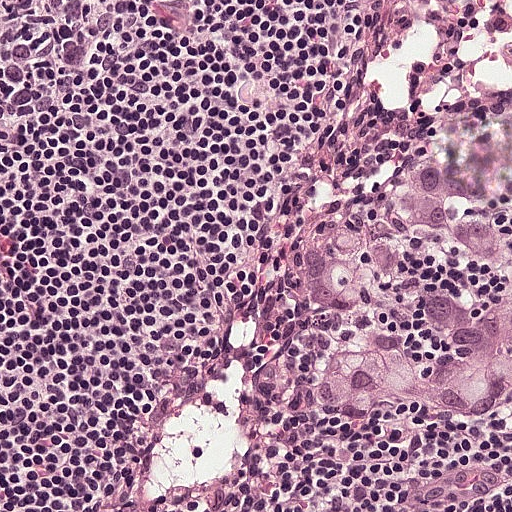
Lymph node section stained with H&E, from a whole-slide image of a breast-cancer sentinel node. Magnification about 20×, about 0.25 mm across the frame.
The outlined metastatic tumour's edge, as a closed clockwise path of 13 points: (425, 160), (498, 162), (511, 232), (511, 410), (453, 412), (418, 400), (366, 412), (320, 394), (328, 322), (295, 264), (294, 243), (356, 197), (392, 197).
About 15% of the image area is annotated as tumour.